A 0.46-mm field of an H&E-stained sentinel lymph node from a breast-cancer patient (whole-slide image), shown at about 10×.
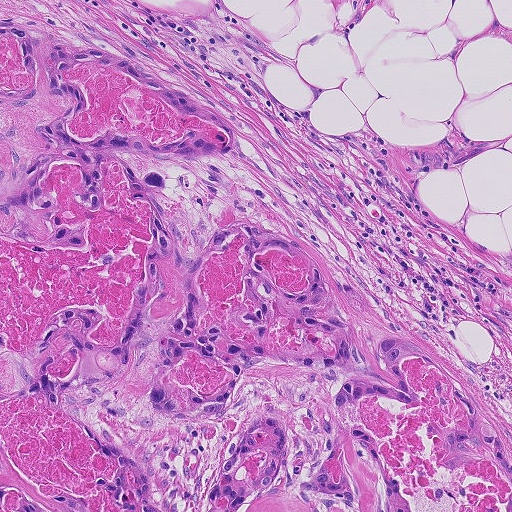
One metastatic tumour region; its boundary, reduced to 9 corners and listed clockwise: (0, 0), (75, 48), (139, 63), (222, 117), (358, 308), (460, 376), (507, 433), (511, 511), (0, 511).
The annotated tumour makes up about 65% of the crop.